Question: 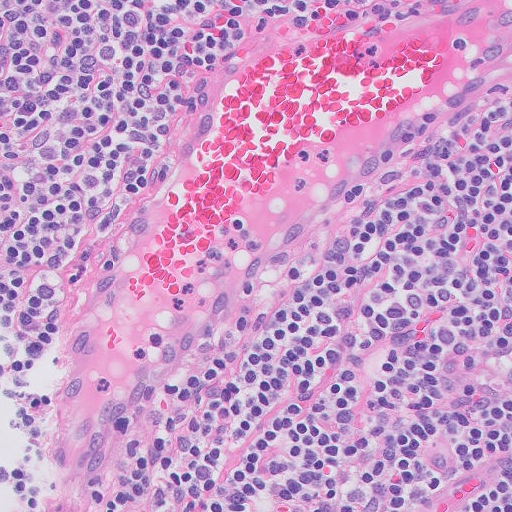
About what magnification does this crop show?

Choices:
 (A) about 20×
 (B) about 40×
 (C) about 10×
 (D) about 5×
 (E) about 2.5×

Answer: (A) about 20×
H&E-stained section of a sentinel lymph node (breast cancer), from a whole-slide image, viewed at about 20×: the field is about 0.26 mm across.